Image:
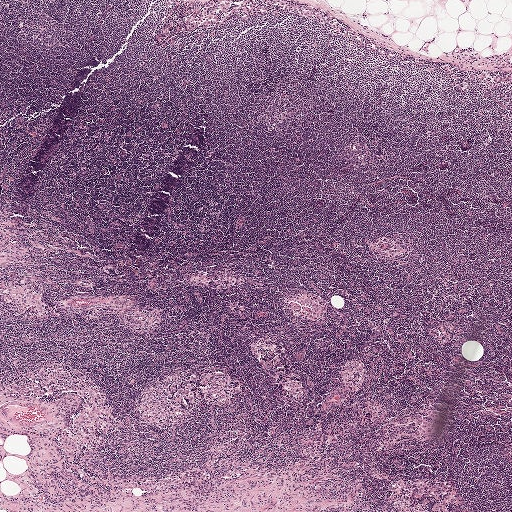
This is a crop of a whole-slide image: an H&E-stained breast-cancer sentinel lymph node section at roughly 2.5× magnification (the crop spans about 2.0 mm).
Question:
Does this lymph node field contain metastatic tumour?
Answer:
No. No metastatic tumour is outlined in this field.